This is a crop of a whole-slide image: an H&E-stained breast-cancer sentinel lymph node section at roughly 2.5× magnification (the crop spans about 2.0 mm).
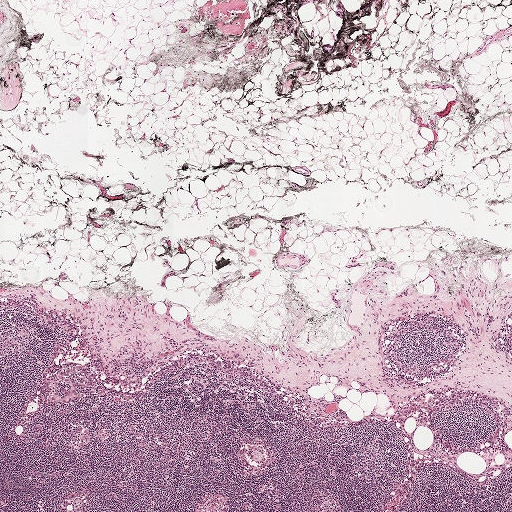
Metastatic tumour outline, simplified to 17 points and listed clockwise in crop pixels (x, y): (61, 371), (69, 371), (72, 380), (87, 385), (77, 386), (78, 391), (86, 393), (86, 395), (80, 400), (69, 402), (61, 401), (53, 402), (48, 400), (48, 391), (44, 381), (52, 376), (57, 376).
Tumour covers under 5% of the frame.